Image:
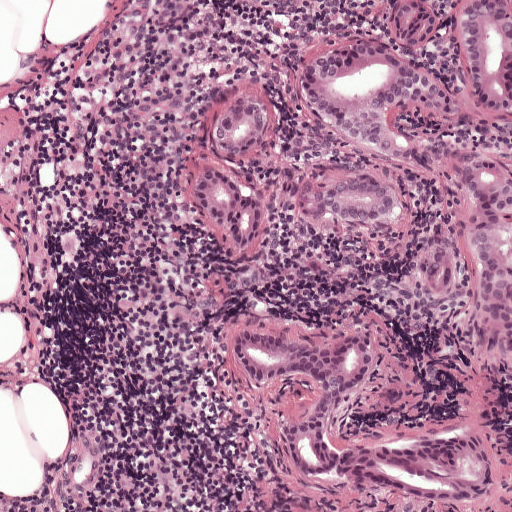
A 0.5-mm field of an H&E-stained sentinel lymph node from a breast-cancer patient (whole-slide image), shown at about 10×.
Question:
Where is the metastatic tumour in this field? Give each region's outline as (x, y) pixel points.
Answer:
Tumour region outline (a closed clockwise path, crop pixels): (403, 0), (511, 0), (511, 382), (476, 382), (511, 463), (511, 511), (315, 510), (273, 463), (256, 398), (198, 292), (187, 174), (220, 125).
About 50% of this field is tumour.